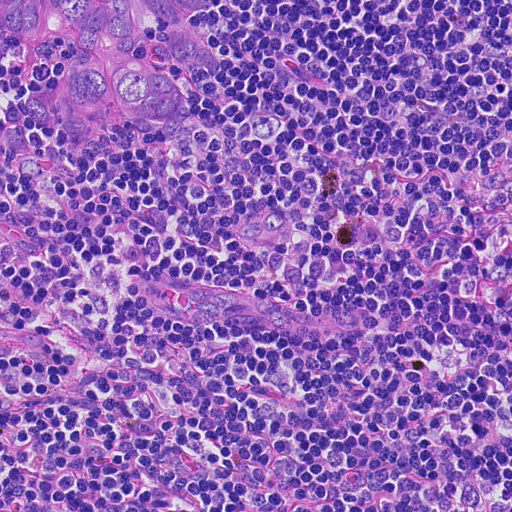
A 0.23-mm field of an H&E-stained sentinel lymph node from a breast-cancer patient (whole-slide image), shown at about 20×.
Tumour region outline (a closed clockwise path, crop pixels): (0, 0), (203, 0), (192, 13), (222, 66), (170, 73), (181, 98), (165, 120), (138, 122), (113, 113), (93, 130), (66, 129), (46, 110), (52, 84), (78, 51), (58, 33), (52, 51), (26, 52), (3, 44), (0, 51).
Tumour covers about 5% of the frame.